Question: 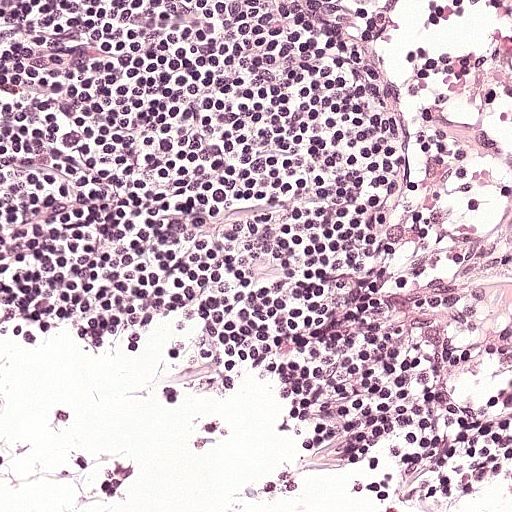
About what magnification does this crop show?

Choices:
 (A) about 2.5×
 (B) about 10×
 (C) about 40×
 (D) about 5×
 (E) about 20×

Answer: (E) about 20×
Lymph node section stained with H&E, from a whole-slide image of a breast-cancer sentinel node. Magnification about 20×, about 0.25 mm across the frame.